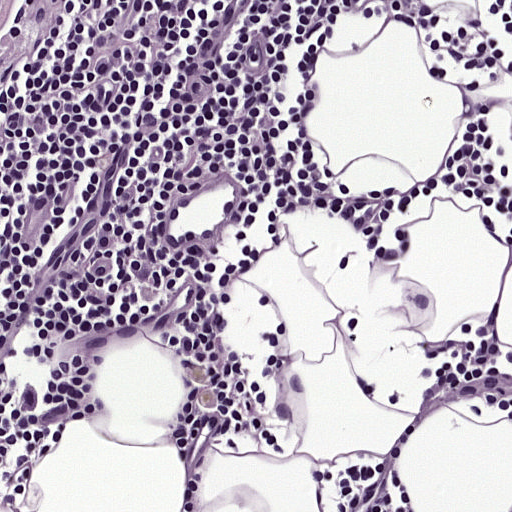
A 0.25-mm field of an H&E-stained sentinel lymph node from a breast-cancer patient (whole-slide image), shown at about 20×.